H&E-stained section of a sentinel lymph node (breast cancer), from a whole-slide image, viewed at about 10×: the field is about 0.5 mm across.
Image:
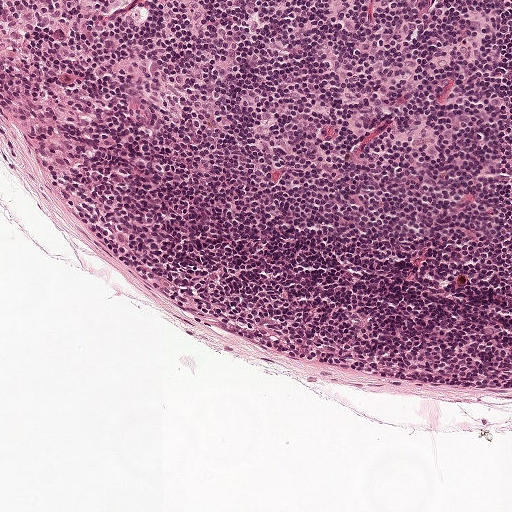
Question:
Is there metastatic carcinoma in this field?
Answer:
No. No metastatic tumour is outlined in this field.